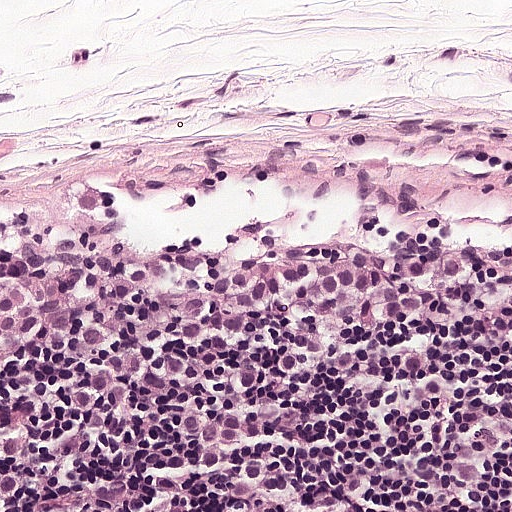
A 0.25-mm field of an H&E-stained sentinel lymph node from a breast-cancer patient (whole-slide image), shown at about 20×.
The outlined metastatic tumour's edge, as a closed clockwise path of 8 points: (196, 157), (410, 157), (511, 174), (511, 445), (328, 420), (0, 420), (0, 202), (82, 175).
The annotated tumour makes up about 50% of the crop.